Image:
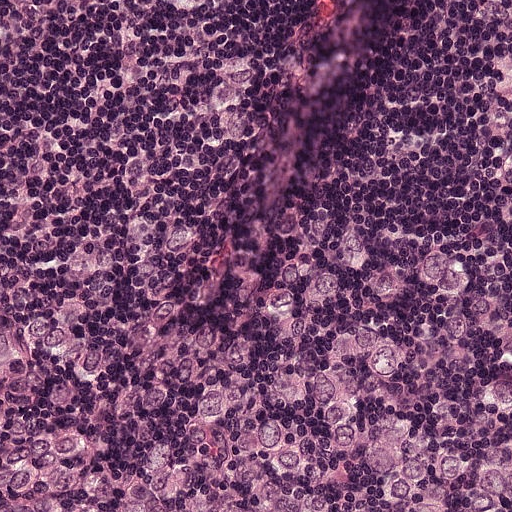
This is a crop of a whole-slide image: an H&E-stained breast-cancer sentinel lymph node section at roughly 20× magnification (the crop spans about 0.25 mm).
Question:
Outline the metastatic carcinoma in this image, as closed paths of (x, y) pixel coordinates.
Answer:
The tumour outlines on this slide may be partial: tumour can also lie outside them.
The outlined metastatic tumour's edge, as a closed clockwise path of 5 points: (0, 210), (274, 216), (511, 258), (511, 511), (0, 511).
The annotated tumour makes up about 55% of the crop.